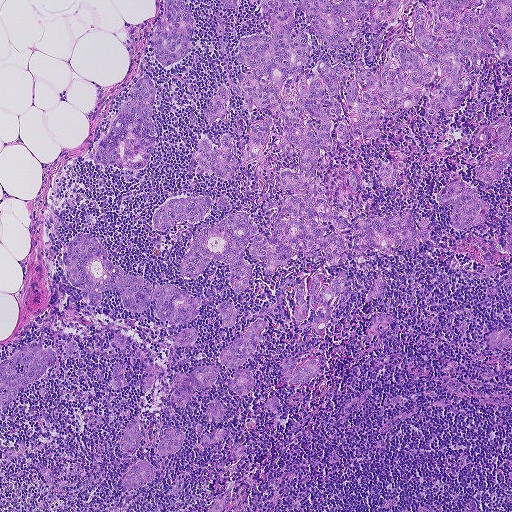
This is a crop of a whole-slide image: an H&E-stained breast-cancer sentinel lymph node section at roughly 5× magnification (the crop spans about 0.93 mm).
Eight metastatic tumour regions, each outlined as a closed clockwise path in crop pixels (x, y), largest first: region 1: (511, 0), (511, 54), (495, 37), (498, 24), (492, 26), (485, 35), (492, 44), (490, 55), (488, 52), (473, 62), (463, 57), (473, 85), (455, 110), (439, 114), (430, 129), (425, 128), (423, 110), (442, 79), (440, 65), (416, 106), (393, 110), (376, 126), (380, 135), (340, 141), (336, 132), (340, 122), (348, 127), (353, 123), (342, 102), (354, 78), (359, 55), (376, 72), (386, 58), (391, 36), (405, 21), (398, 38), (407, 43), (412, 39), (411, 15), (418, 1); region 2: (80, 232), (94, 237), (108, 259), (129, 275), (145, 279), (152, 287), (173, 284), (201, 299), (197, 309), (201, 311), (194, 319), (174, 324), (159, 318), (153, 301), (142, 312), (131, 311), (120, 293), (110, 289), (100, 292), (98, 302), (84, 298), (62, 269), (68, 243); region 3: (146, 73), (155, 92), (152, 114), (156, 128), (149, 158), (131, 180), (124, 180), (120, 173), (125, 168), (94, 164), (91, 157), (94, 149), (129, 96), (135, 82); region 4: (29, 343), (55, 351), (56, 362), (40, 378), (19, 392), (13, 400), (12, 405), (8, 408), (0, 409), (0, 362), (8, 359), (19, 347); region 5: (183, 0), (188, 6), (193, 23), (192, 35), (185, 56), (181, 60), (165, 66), (160, 65), (157, 60), (152, 50), (150, 38), (162, 12), (163, 1); region 6: (313, 274), (319, 275), (323, 285), (329, 288), (332, 278), (342, 276), (344, 286), (340, 296), (330, 300), (332, 318), (321, 337), (311, 326), (302, 329), (302, 325), (312, 322), (318, 311), (309, 306), (303, 321), (298, 324), (295, 320), (295, 292), (300, 283), (304, 287), (306, 298); region 7: (454, 178), (464, 182), (476, 192), (478, 198), (487, 204), (486, 220), (483, 225), (467, 229), (456, 228), (451, 225), (448, 220), (453, 209), (452, 204), (446, 206), (440, 206), (438, 202), (445, 185); region 8: (224, 133), (229, 134), (236, 161), (234, 178), (231, 181), (215, 177), (199, 175), (194, 165), (193, 171), (188, 173), (198, 136), (204, 135), (219, 148), (220, 137).
One more annotated tumour region covers about 10% of the frame and lies mostly in its top right.
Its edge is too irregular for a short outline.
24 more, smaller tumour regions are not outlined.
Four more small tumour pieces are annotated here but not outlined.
The annotated tumour makes up about 25% of the crop.